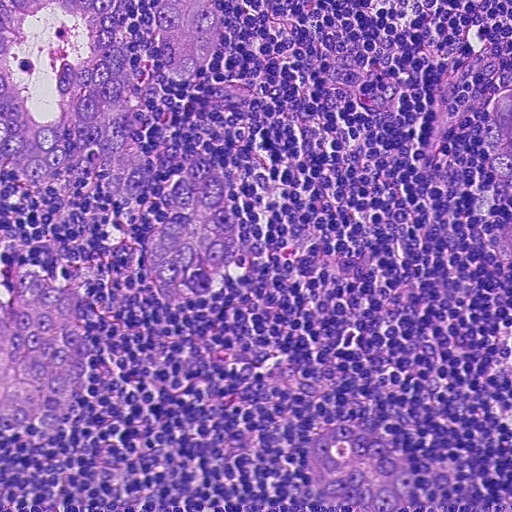
This is a crop of a whole-slide image: an H&E-stained breast-cancer sentinel lymph node section at roughly 20× magnification (the crop spans about 0.23 mm).
Question: Is there metastatic carcinoma in this field?
Answer: Yes.
Boundaries of six metastatic tumour regions, simplified and listed clockwise, largest first: region 1: (130, 0), (124, 18), (144, 118), (128, 130), (142, 145), (145, 164), (134, 202), (114, 203), (100, 166), (82, 158), (52, 187), (0, 177), (0, 2); region 2: (32, 262), (76, 284), (82, 300), (85, 347), (84, 394), (71, 423), (60, 433), (43, 433), (30, 424), (0, 430), (0, 299), (12, 288), (18, 272); region 3: (206, 154), (223, 169), (243, 251), (240, 272), (213, 303), (192, 307), (170, 305), (154, 293), (139, 253), (147, 233), (164, 220), (160, 212), (160, 192), (179, 182), (186, 163); region 4: (340, 425), (384, 441), (400, 454), (412, 474), (413, 494), (408, 511), (346, 510), (326, 504), (310, 489), (306, 468), (308, 447), (320, 430); region 5: (158, 0), (213, 0), (220, 11), (220, 32), (214, 52), (190, 84), (170, 80), (158, 63); region 6: (511, 76), (511, 258), (494, 258), (484, 238), (497, 236), (510, 218), (506, 196), (490, 181), (480, 136), (481, 114).
About 25% of this field is tumour.